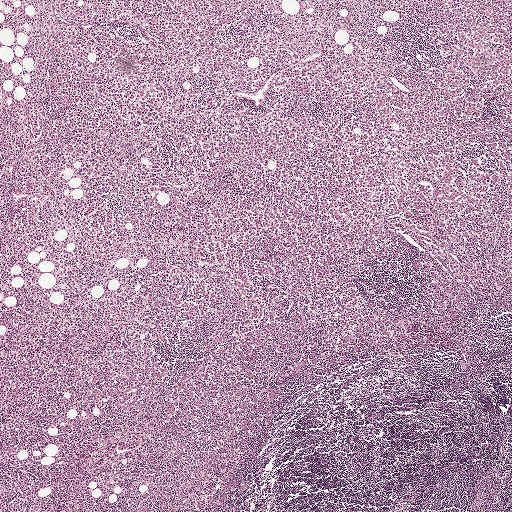
H&E-stained section of a sentinel lymph node (breast cancer), from a whole-slide image, viewed at about 2.5×: the field is about 2.0 mm across.
This field holds annotated metastatic tumour.
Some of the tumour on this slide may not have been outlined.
Outlines of six tumour regions, largest first (closed clockwise paths, crop pixels): region 1: (162, 265), (206, 269), (225, 280), (226, 293), (189, 340), (154, 347), (170, 365), (146, 411), (112, 431), (100, 408), (73, 407), (71, 393), (64, 391), (57, 394), (53, 417), (41, 432), (22, 440), (0, 428), (0, 350), (5, 345), (62, 304), (92, 293), (109, 294), (129, 274); region 2: (349, 57), (389, 78), (394, 107), (387, 121), (417, 173), (408, 200), (366, 244), (317, 243), (294, 230), (268, 192), (276, 162), (271, 130), (283, 119), (320, 110), (308, 82), (315, 68); region 3: (323, 0), (320, 6), (329, 28), (317, 51), (274, 69), (254, 86), (182, 94), (172, 92), (152, 65), (142, 36), (144, 1); region 4: (460, 150), (491, 151), (511, 160), (511, 285), (494, 293), (483, 293), (471, 280), (453, 271), (439, 253), (433, 238), (430, 209), (435, 179), (447, 157); region 5: (0, 135), (24, 140), (50, 151), (58, 169), (61, 189), (73, 201), (73, 210), (64, 223), (30, 248), (21, 261), (0, 266); region 6: (202, 448), (213, 451), (220, 459), (220, 465), (190, 503), (174, 511), (115, 511), (124, 499), (134, 474), (144, 468), (166, 465), (181, 449).
About 30% of the image area is annotated as tumour.